Image:
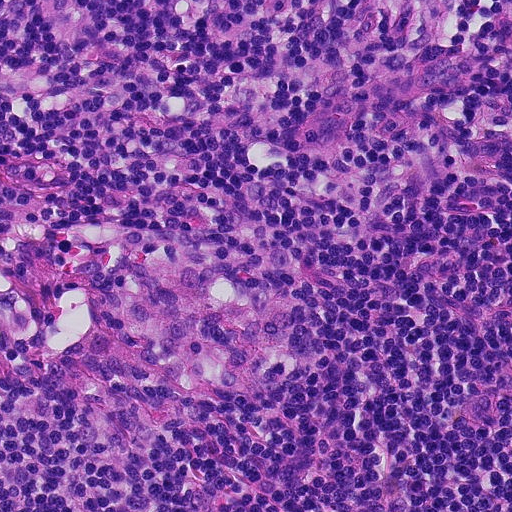
H&E-stained section of a sentinel lymph node (breast cancer), from a whole-slide image, viewed at about 20×: the field is about 0.23 mm across.
Question:
Does this lymph node field contain metastatic tumour?
Answer:
No, this field holds no outlined metastasis.